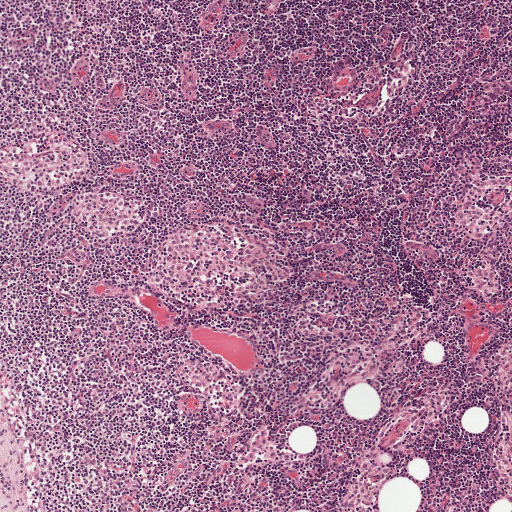
Lymph node section stained with H&E, from a whole-slide image of a breast-cancer sentinel node. Magnification about 5×, about 1 mm across the frame.